A 0.23-mm field of an H&E-stained sentinel lymph node from a breast-cancer patient (whole-slide image), shown at about 20×.
Image:
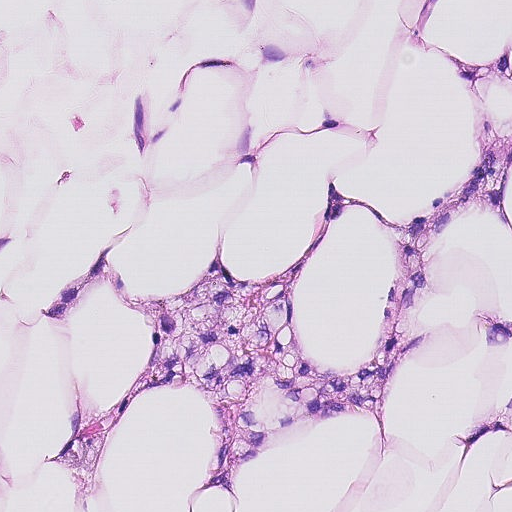
Question:
Is there metastatic carcinoma in this field?
Answer:
Yes.
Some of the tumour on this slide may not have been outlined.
Metastatic tumour outline, simplified to 37 points and listed clockwise in crop pixels (x, y): (511, 44), (503, 208), (444, 241), (418, 302), (450, 318), (511, 305), (511, 342), (407, 356), (392, 422), (354, 412), (236, 484), (256, 511), (234, 511), (214, 469), (207, 401), (178, 382), (121, 417), (84, 502), (60, 468), (58, 436), (80, 385), (118, 388), (150, 332), (106, 278), (40, 326), (82, 262), (110, 243), (155, 302), (218, 234), (230, 266), (264, 274), (297, 258), (330, 173), (386, 208), (423, 208), (478, 146), (452, 50).
The annotated tumour makes up about 30% of the crop.